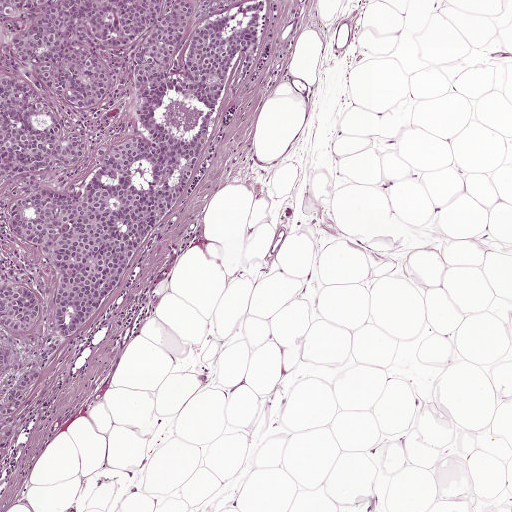
H&E-stained section of a sentinel lymph node (breast cancer), from a whole-slide image, viewed at about 5×: the field is about 1 mm across.
Question: Where is the metastatic tumour in this field? Give each region's outline as (x, y) pixel points.
Answer: Outlines of four tumour regions, largest first (closed clockwise paths, crop pixels): region 1: (0, 0), (262, 0), (258, 41), (234, 64), (216, 105), (162, 101), (163, 122), (182, 134), (194, 136), (215, 112), (199, 161), (92, 316), (45, 363), (38, 355), (54, 325), (52, 264), (14, 236), (5, 214), (21, 195), (81, 187), (98, 156), (4, 190); region 2: (0, 254), (6, 269), (35, 291), (42, 301), (42, 313), (39, 326), (32, 333), (0, 325); region 3: (32, 368), (41, 371), (33, 388), (20, 402), (18, 412), (21, 420), (6, 445), (0, 449), (0, 399), (12, 388), (23, 372); region 4: (0, 341), (4, 345), (12, 362), (10, 372), (0, 379).
Tumour covers about 20% of the frame.